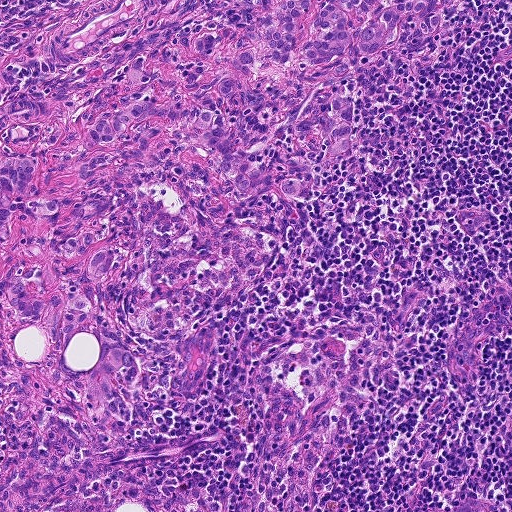
H&E-stained section of a sentinel lymph node (breast cancer), from a whole-slide image, viewed at about 10×: the field is about 0.46 mm across.
Metastatic tumour is annotated in this field.
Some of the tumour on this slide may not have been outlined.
Metastatic tumour outline, simplified to 21 points and listed clockwise in crop pixels (x, y): (0, 0), (464, 0), (430, 44), (366, 63), (356, 154), (326, 170), (310, 201), (244, 204), (219, 183), (199, 134), (164, 125), (132, 134), (110, 200), (134, 261), (129, 276), (97, 289), (138, 382), (102, 421), (86, 424), (50, 324), (2, 306).
About 35% of the image area is annotated as tumour.